H&E-stained section of a sentinel lymph node (breast cancer), from a whole-slide image, viewed at about 5×: the field is about 0.93 mm across.
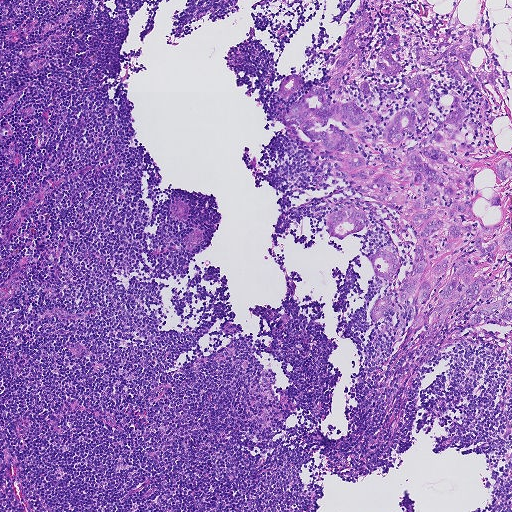
Question: Describe where the metastatic carcinoma lies in this crop.
Answer: Outlines of three tumour regions, largest first (closed clockwise paths, crop pixels): region 1: (369, 0), (374, 64), (393, 33), (410, 68), (458, 28), (491, 49), (510, 85), (482, 91), (511, 178), (498, 210), (482, 172), (474, 206), (511, 232), (511, 324), (464, 327), (479, 295), (421, 340), (411, 322), (392, 345), (396, 320), (370, 320), (393, 282), (371, 255), (399, 255), (400, 281), (415, 235), (370, 202), (354, 204), (362, 230), (331, 238), (353, 186), (283, 124), (301, 88), (278, 98), (288, 74), (305, 77), (304, 95), (327, 83); region 2: (194, 228), (200, 229), (202, 236), (201, 242), (197, 247), (191, 250), (185, 247), (183, 240); region 3: (180, 201), (186, 204), (189, 210), (189, 217), (184, 220), (172, 215), (170, 209), (174, 202).
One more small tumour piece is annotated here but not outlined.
Tumour covers about 15% of the frame.